Image:
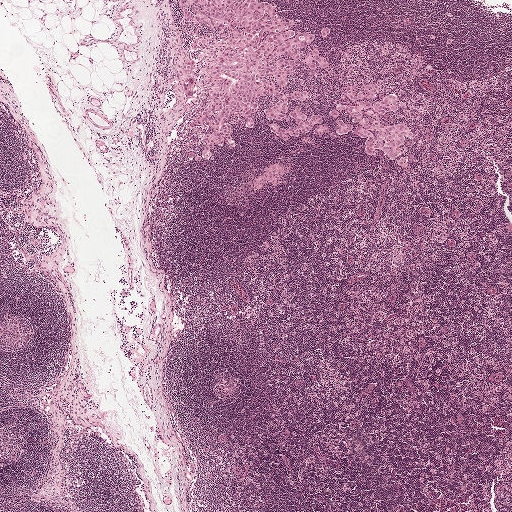
A 2.0-mm field of an H&E-stained sentinel lymph node from a breast-cancer patient (whole-slide image), shown at about 2.5×.
Question:
Is any metastatic breast cancer visible in this crop?
Answer:
Yes.
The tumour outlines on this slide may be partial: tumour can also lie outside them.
Outlines of three tumour regions, largest first (closed clockwise paths, crop pixels): region 1: (181, 0), (268, 3), (297, 34), (316, 36), (308, 50), (319, 49), (329, 69), (315, 73), (298, 61), (296, 73), (311, 97), (289, 107), (300, 104), (308, 114), (321, 113), (323, 122), (300, 137), (281, 140), (271, 125), (292, 129), (296, 122), (266, 115), (266, 108), (277, 100), (268, 94), (254, 116), (256, 128), (235, 123), (232, 149), (223, 141), (215, 159), (192, 160), (183, 148), (200, 132), (190, 125), (205, 107), (209, 67), (220, 40), (186, 22); region 2: (380, 83), (380, 91), (370, 99), (372, 104), (382, 102), (385, 96), (394, 94), (402, 106), (397, 112), (386, 110), (382, 122), (403, 123), (414, 136), (413, 139), (405, 137), (399, 148), (407, 159), (407, 165), (400, 167), (398, 158), (390, 157), (380, 149), (371, 156), (367, 155), (367, 141), (351, 132), (332, 139), (339, 119), (360, 125), (348, 111), (336, 117), (330, 111), (339, 104), (356, 105), (347, 94), (347, 86), (352, 86), (356, 94), (368, 85); region 3: (187, 64), (192, 65), (196, 84), (194, 95), (190, 97), (183, 91), (185, 77), (182, 69), (183, 66).
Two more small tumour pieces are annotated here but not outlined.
The annotated tumour makes up about 5% of the crop.